Question: 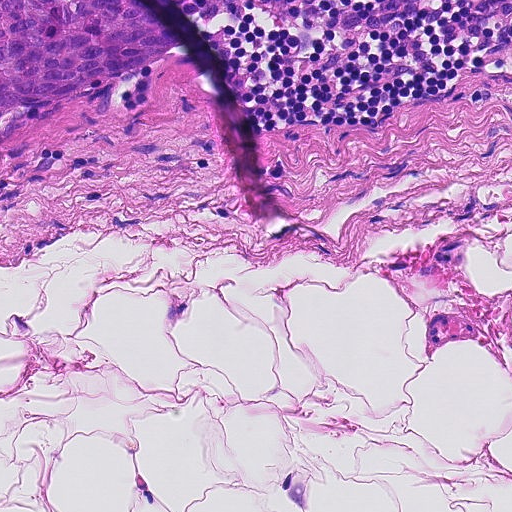
H&E-stained section of a sentinel lymph node (breast cancer), from a whole-slide image, viewed at about 20×: the field is about 0.23 mm across.
Roughly what share of this field is metastatic tumour?

Choices:
 (A) about 50% or more
 (B) about 5% or less
 (C) about 25% to 45%
 (D) none: no tumour is outlined
 (E) about 10% to 20%

Answer: (B) about 5% or less
About 5% of the field is tumour.
The outlined metastatic tumour's edge, as a closed clockwise path of 7 points: (0, 0), (123, 0), (164, 42), (172, 44), (108, 89), (77, 102), (0, 105).